A 0.23-mm field of an H&E-stained sentinel lymph node from a breast-cancer patient (whole-slide image), shown at about 20×.
Image:
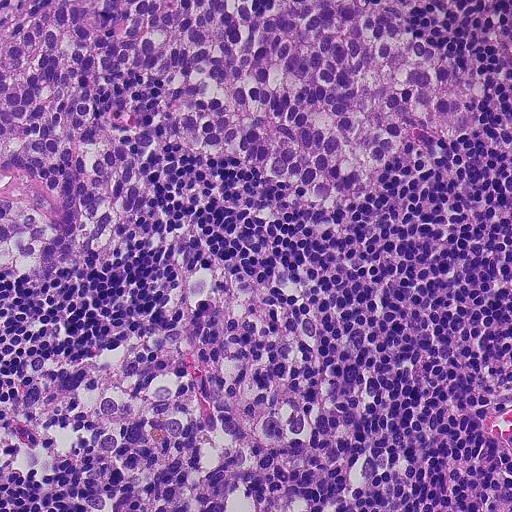
Question:
Outline the metastatic carcinoma in this image, as closed paths of (x, y) pixel coordinates.
Answer:
One metastatic tumour region; its boundary, reduced to 24 corners and listed clockwise: (251, 0), (254, 12), (277, 0), (400, 0), (410, 32), (454, 50), (455, 66), (486, 82), (476, 126), (452, 148), (452, 164), (422, 172), (394, 155), (363, 193), (318, 210), (239, 156), (161, 144), (138, 169), (153, 198), (121, 255), (44, 283), (0, 274), (0, 47), (40, 7).
About 35% of this field is tumour.